Image:
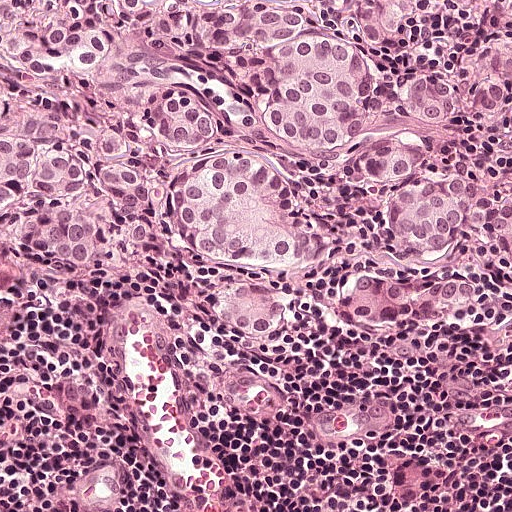
This is a crop of a whole-slide image: an H&E-stained breast-cancer sentinel lymph node section at roughly 20× magnification (the crop spans about 0.25 mm).
Question:
Is there metastatic carcinoma in this field?
Answer:
Yes.
One metastatic tumour region; its boundary, reduced to 13 corners and listed clockwise: (0, 0), (511, 0), (511, 115), (432, 148), (438, 174), (511, 204), (511, 290), (392, 334), (294, 322), (270, 346), (157, 266), (53, 280), (0, 249).
The annotated tumour makes up about 55% of the crop.